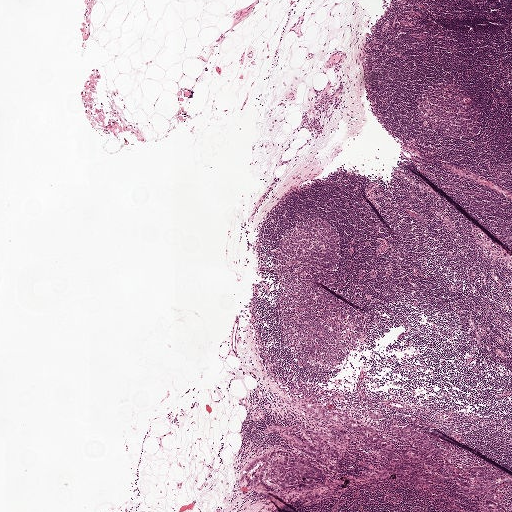
This is a crop of a whole-slide image: an H&E-stained breast-cancer sentinel lymph node section at roughly 2.5× magnification (the crop spans about 2.0 mm).
Outlines of six tumour regions, largest first (closed clockwise paths, crop pixels): region 1: (279, 449), (292, 454), (320, 469), (325, 476), (324, 484), (305, 492), (288, 492), (269, 498), (247, 490), (241, 473), (250, 460), (268, 451); region 2: (412, 450), (430, 459), (451, 464), (460, 469), (478, 466), (497, 469), (511, 477), (511, 488), (502, 488), (498, 493), (498, 498), (505, 503), (508, 511), (485, 511), (484, 497), (464, 496), (452, 480), (410, 465), (401, 456), (401, 451); region 3: (293, 423), (302, 429), (321, 429), (328, 435), (329, 428), (339, 428), (344, 431), (347, 446), (343, 458), (333, 464), (335, 467), (333, 470), (328, 470), (311, 458), (290, 447), (277, 435), (263, 432), (264, 427), (270, 424); region 4: (305, 398), (349, 417), (365, 421), (384, 436), (389, 444), (388, 447), (380, 448), (366, 442), (344, 426), (324, 421), (301, 407), (301, 402); region 5: (408, 425), (447, 441), (453, 448), (452, 458), (447, 459), (434, 457), (412, 448), (394, 436), (391, 429), (392, 426); region 6: (370, 410), (374, 412), (375, 414), (377, 413), (380, 414), (383, 414), (383, 418), (375, 420), (372, 420), (369, 418), (367, 416), (367, 412).
About 5% of this field is tumour.